Image:
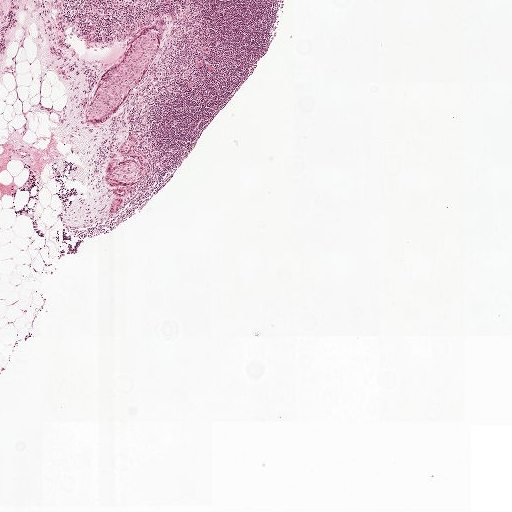
A 2.0-mm field of an H&E-stained sentinel lymph node from a breast-cancer patient (whole-slide image), shown at about 2.5×.
Question:
Is there metastatic carcinoma in this field?
Answer:
Yes.
Outlines of two tumour regions, largest first (closed clockwise paths, crop pixels): region 1: (160, 26), (163, 35), (163, 42), (155, 63), (140, 77), (132, 92), (108, 120), (95, 126), (85, 126), (84, 106), (92, 98), (108, 68), (124, 57), (128, 48), (150, 28); region 2: (138, 162), (142, 180), (137, 184), (123, 188), (103, 185), (101, 180), (104, 172), (116, 164).
The annotated tumour makes up under 5% of the crop.